A 0.93-mm field of an H&E-stained sentinel lymph node from a breast-cancer patient (whole-slide image), shown at about 5×.
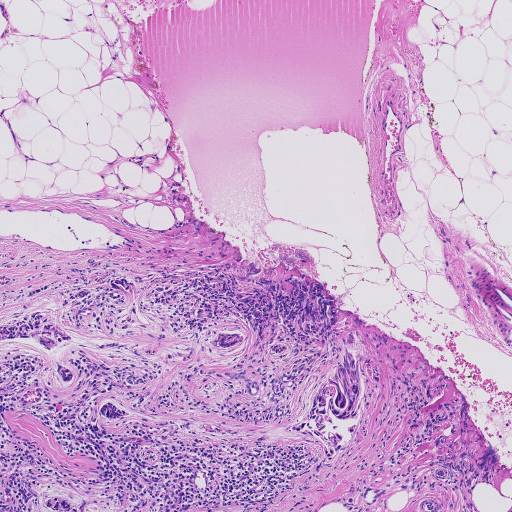
Outlines of the eight largest metastatic tumour regions, each a closed clockwise path in crop pixels (x, y), largest first: region 1: (291, 274), (305, 274), (329, 288), (339, 306), (339, 318), (332, 334), (324, 344), (300, 344), (281, 333), (259, 339), (234, 308), (242, 290), (252, 290), (261, 277), (275, 279), (284, 284), (288, 292), (292, 286), (284, 276); region 2: (353, 346), (359, 348), (366, 366), (367, 397), (362, 425), (340, 454), (322, 471), (314, 472), (322, 451), (312, 439), (282, 432), (282, 426), (302, 416), (317, 385), (343, 352); region 3: (42, 310), (55, 312), (60, 323), (76, 338), (56, 350), (62, 361), (72, 368), (74, 379), (66, 387), (48, 373), (48, 358), (38, 348), (25, 344), (0, 343), (0, 325), (28, 313); region 4: (53, 488), (59, 488), (85, 496), (87, 506), (83, 511), (46, 511), (40, 509), (41, 494); region 5: (103, 398), (114, 398), (128, 405), (133, 416), (126, 420), (112, 422), (101, 420), (95, 407); region 6: (228, 330), (244, 330), (245, 338), (239, 347), (225, 350), (213, 348), (210, 341), (217, 332); region 7: (112, 276), (125, 276), (135, 284), (135, 293), (124, 293), (112, 288), (109, 282); region 8: (80, 289), (92, 292), (84, 301), (64, 307), (61, 304), (66, 295).
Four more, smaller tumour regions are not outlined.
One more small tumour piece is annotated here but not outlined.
Tumour covers about 5% of the frame.